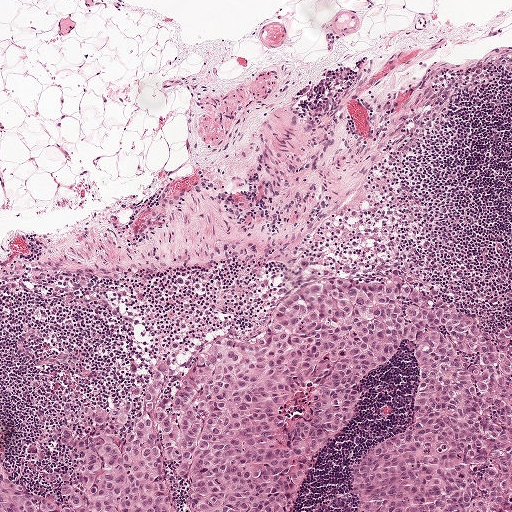
A 1-mm field of an H&E-stained sentinel lymph node from a breast-cancer patient (whole-slide image), shown at about 5×.
Question: Is any metastatic breast cancer visible in this crop?
Answer: Yes.
Tumour region outline (a closed clockwise path, crop pixels): (328, 274), (410, 276), (511, 318), (511, 511), (0, 511), (0, 442), (18, 471), (52, 489), (42, 462), (19, 452), (23, 439), (117, 400), (117, 368), (248, 325).
Tumour covers about 35% of the frame.